A 0.93-mm field of an H&E-stained sentinel lymph node from a breast-cancer patient (whole-slide image), shown at about 5×.
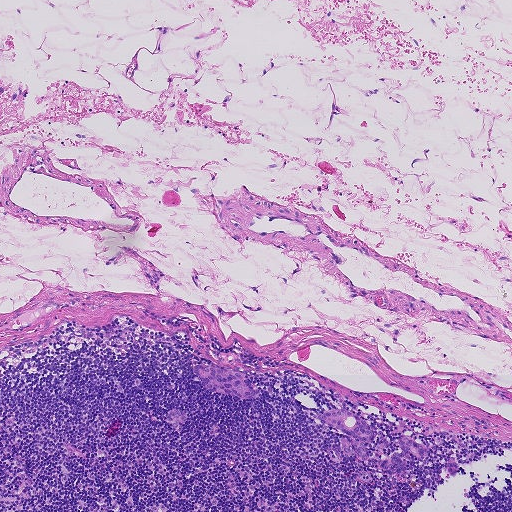
Boundaries of two metastatic tumour regions, simplified and listed clockwise, largest first: region 1: (336, 408), (354, 413), (372, 430), (366, 444), (368, 452), (383, 460), (402, 451), (397, 440), (404, 436), (425, 448), (425, 456), (418, 458), (412, 452), (404, 455), (405, 472), (397, 473), (381, 470), (368, 460), (344, 456), (340, 440), (342, 432), (320, 422), (314, 416), (319, 412); region 2: (195, 364), (240, 372), (257, 390), (259, 397), (252, 399), (244, 399), (210, 392), (203, 388), (191, 366).
Under 5% of the image area is annotated as tumour.